This is a crop of a whole-slide image: an H&E-stained breast-cancer sentinel lymph node section at roughly 40× magnification (the crop spans about 0.12 mm).
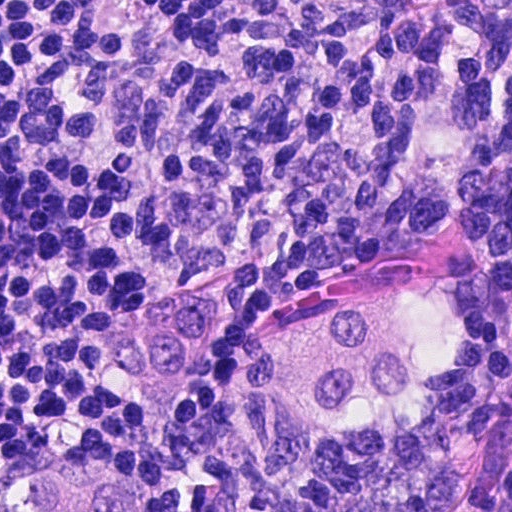
Metastatic tumour is annotated in this field.
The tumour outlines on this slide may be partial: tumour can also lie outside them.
Outlines of two tumour regions, largest first (closed clockwise paths, crop pixels): region 1: (101, 452), (156, 487), (151, 511), (0, 511), (0, 472), (38, 455); region 2: (511, 419), (511, 511), (459, 511), (477, 481).
The annotated tumour makes up about 5% of the crop.